Image:
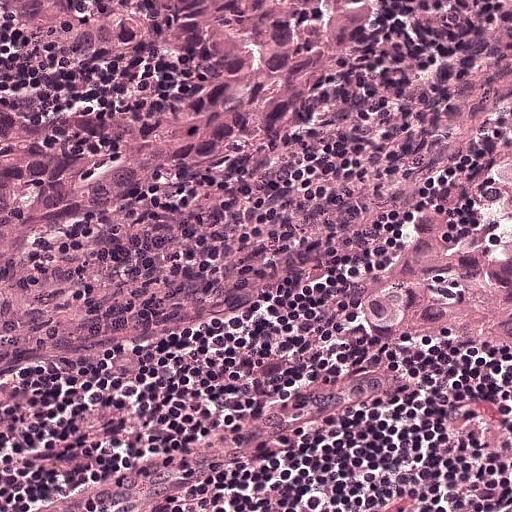
A 0.25-mm field of an H&E-stained sentinel lymph node from a breast-cancer patient (whole-slide image), shown at about 20×.
Question:
Outline the metastatic carcinoma in this image, as closed paths of (x, y) pixel coordinates.
Answer:
Two metastatic tumour regions, each outlined as a closed clockwise path in crop pixels (x, y), largest first: region 1: (0, 0), (368, 0), (367, 52), (328, 111), (203, 175), (62, 217), (6, 250); region 2: (510, 136), (511, 348), (403, 349), (339, 330), (333, 278), (342, 252), (414, 190).
About 35% of this field is tumour.